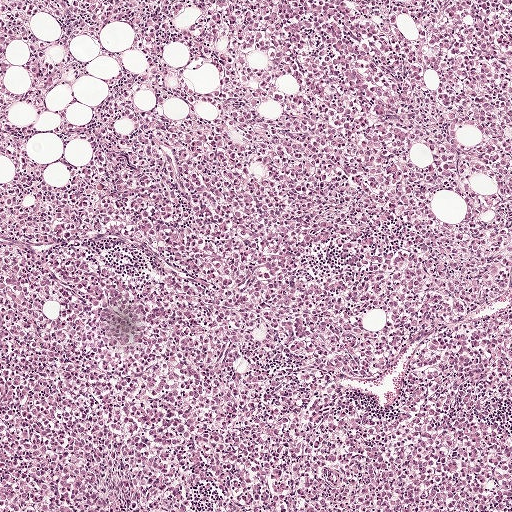
H&E-stained section of a sentinel lymph node (breast cancer), from a whole-slide image, viewed at about 5×: the field is about 1 mm across.
Question: Does this lymph node field contain metastatic tumour?
Answer: Yes.
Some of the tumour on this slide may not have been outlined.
Outlines of three tumour regions, largest first (closed clockwise paths, crop pixels): region 1: (275, 0), (487, 5), (511, 41), (511, 280), (500, 298), (417, 332), (353, 376), (225, 383), (172, 326), (152, 267), (151, 206), (166, 169), (188, 152), (228, 130), (313, 114), (317, 94), (264, 34); region 2: (511, 321), (511, 511), (421, 511), (421, 498), (410, 487), (409, 471), (410, 456), (417, 444), (468, 420), (497, 420), (507, 414), (484, 352), (491, 337); region 3: (0, 0), (3, 1), (5, 18), (10, 25), (10, 34), (4, 47), (5, 58), (9, 67), (3, 76), (3, 86), (11, 96), (11, 103), (8, 106), (8, 110), (17, 128), (20, 129), (24, 134), (22, 147), (11, 154), (0, 153).
The annotated tumour makes up about 45% of the crop.